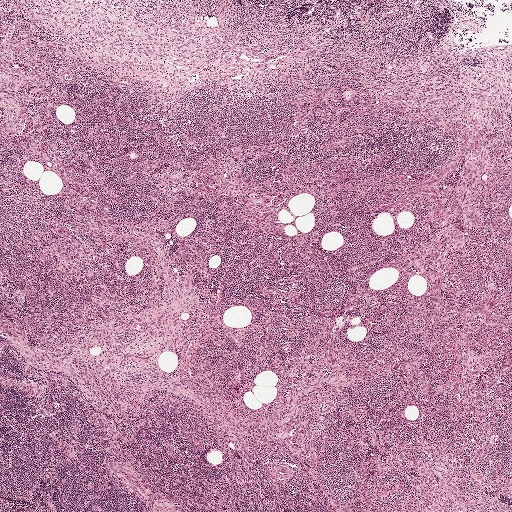
Lymph node section stained with H&E, from a whole-slide image of a breast-cancer sentinel node. Magnification about 2.5×, about 2.0 mm across the frame.